Lymph node section stained with H&E, from a whole-slide image of a breast-cancer sentinel node. Magnification about 10×, about 0.5 mm across the frame.
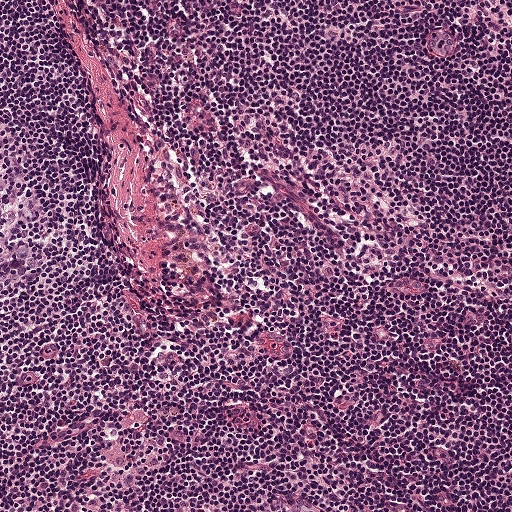
Question: Is there metastatic carcinoma in this field?
Answer: No: no metastatic tumour is outlined anywhere in this field.